Image:
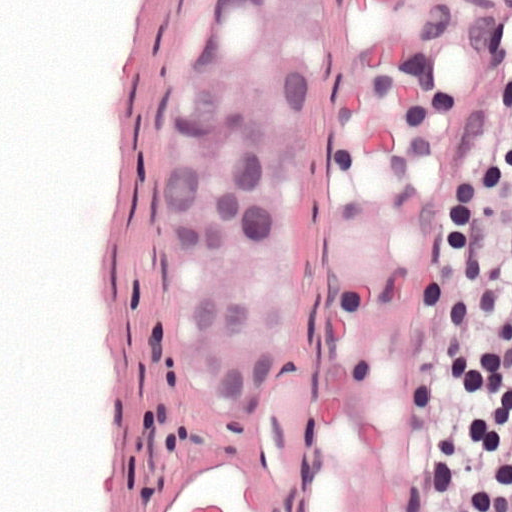
H&E-stained section of a sentinel lymph node (breast cancer), from a whole-slide image, viewed at about 40×: the field is about 0.12 mm across.
Question:
Where is the metastatic tumour in this field? Give each region's outline as (x, y) pixel points.
Answer:
Metastatic tumour outline, simplified to 10 points and listed clockwise in crop pixels (x, y): (206, 0), (324, 0), (338, 74), (336, 175), (291, 371), (231, 438), (178, 391), (155, 295), (155, 192), (170, 92).
Tumour covers about 25% of the frame.